Question: 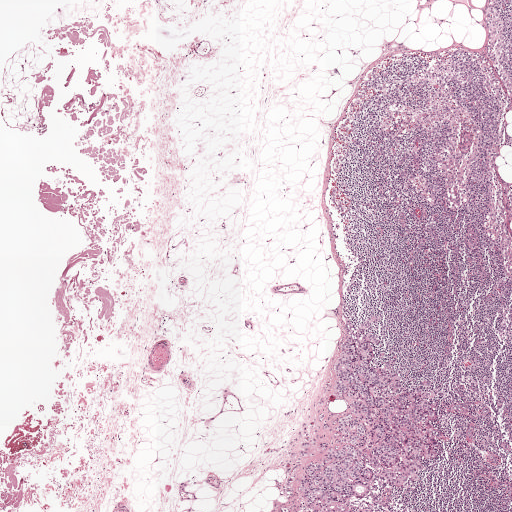
This is a crop of a whole-slide image: an H&E-stained breast-cancer sentinel lymph node section at roughly 2.5× magnification (the crop spans about 2.0 mm).
What fraction of the image area is metastatic tumour?

Choices:
 (A) about 5% or less
 (B) about 50% or more
 (C) none: no tumour is outlined
 (D) about 10% to 20%
 (E) about 25% to 45%

Answer: (A) about 5% or less
Boundaries of two metastatic tumour regions, simplified and listed clockwise, largest first: region 1: (374, 332), (375, 365), (397, 356), (409, 387), (430, 378), (441, 455), (423, 480), (392, 488), (380, 476), (349, 502), (360, 511), (310, 510), (298, 481), (318, 446), (333, 442), (320, 429), (350, 408), (333, 394), (347, 336); region 2: (378, 314), (382, 318), (372, 327), (362, 332), (358, 325), (370, 316).
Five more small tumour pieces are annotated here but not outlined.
About 5% of the field is tumour.